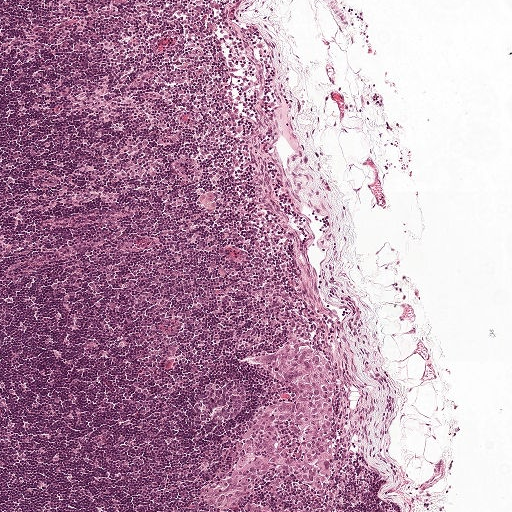
A 1-mm field of an H&E-stained sentinel lymph node from a breast-cancer patient (whole-slide image), shown at about 5×.
Tumour region outline (a closed clockwise path, crop pixels): (292, 340), (316, 346), (336, 367), (340, 472), (333, 483), (310, 489), (277, 466), (243, 503), (230, 510), (219, 510), (202, 500), (200, 492), (232, 468), (260, 413), (273, 404), (295, 399), (286, 381), (252, 357).
About 5% of this field is tumour.